A 0.46-mm field of an H&E-stained sentinel lymph node from a breast-cancer patient (whole-slide image), shown at about 10×.
Question: 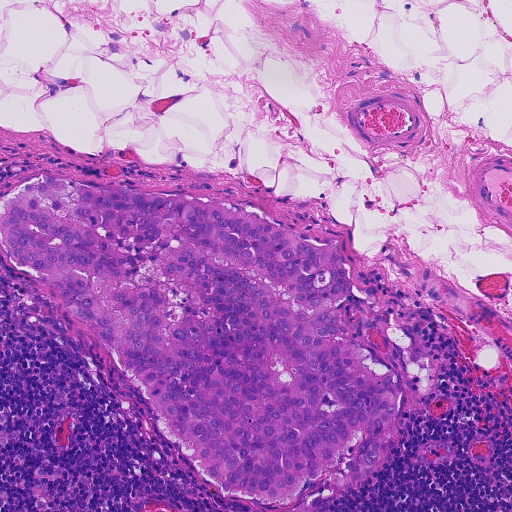
Roughly what share of this field is metastatic tumour?

Choices:
 (A) about 25% to 45%
 (B) none: no tumour is outlined
 (C) about 50% or more
 (D) about 10% to 20%
 (E) about 5% or less

Answer: (A) about 25% to 45%
The outlined metastatic tumour's edge, as a closed clockwise path of 18 points: (44, 172), (225, 204), (310, 244), (335, 244), (353, 282), (329, 340), (356, 342), (396, 390), (376, 470), (349, 484), (347, 454), (307, 478), (290, 504), (237, 500), (200, 477), (104, 348), (0, 238), (1, 197).
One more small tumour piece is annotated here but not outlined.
About 30% of the field is tumour.